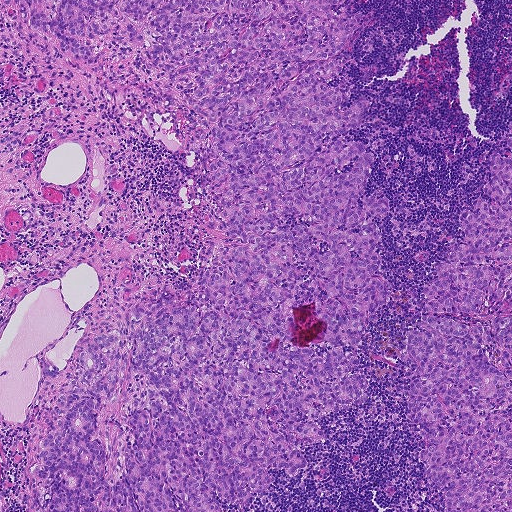
This is a crop of a whole-slide image: an H&E-stained breast-cancer sentinel lymph node section at roughly 5× magnification (the crop spans about 0.93 mm).
Question: Is there metastatic carcinoma in this field?
Answer: Yes.
Boundaries of three metastatic tumour regions, simplified and listed clockwise, largest first: region 1: (5, 5), (375, 11), (344, 74), (345, 105), (372, 98), (344, 135), (390, 211), (371, 220), (391, 291), (353, 348), (367, 395), (240, 511), (25, 511), (85, 343), (192, 296), (223, 228), (199, 184), (210, 127), (143, 66), (156, 38), (133, 47), (120, 24), (87, 68); region 2: (487, 153), (511, 158), (511, 511), (444, 511), (444, 490), (425, 481), (423, 435), (404, 412), (418, 366), (405, 340), (422, 309), (422, 286), (462, 238), (457, 218), (481, 197); region 3: (510, 119), (511, 119), (511, 152), (503, 143), (508, 135), (505, 125).
About 55% of this field is tumour.

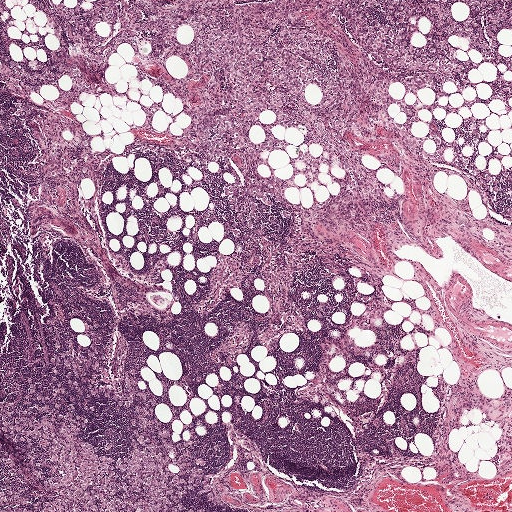
H&E-stained section of a sentinel lymph node (breast cancer), from a whole-slide image, viewed at about 2.5×: the field is about 2.0 mm across.
Question: Is there metastatic carcinoma in this field?
Answer: Yes.
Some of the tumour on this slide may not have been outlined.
The outlined metastatic tumour's edge, as a closed clockwise path of 20 points: (27, 385), (38, 387), (78, 411), (101, 454), (118, 457), (131, 449), (134, 416), (151, 408), (172, 444), (204, 462), (208, 487), (203, 495), (187, 495), (197, 511), (0, 511), (0, 454), (41, 487), (23, 449), (4, 430), (7, 412).
The annotated tumour makes up about 5% of the crop.

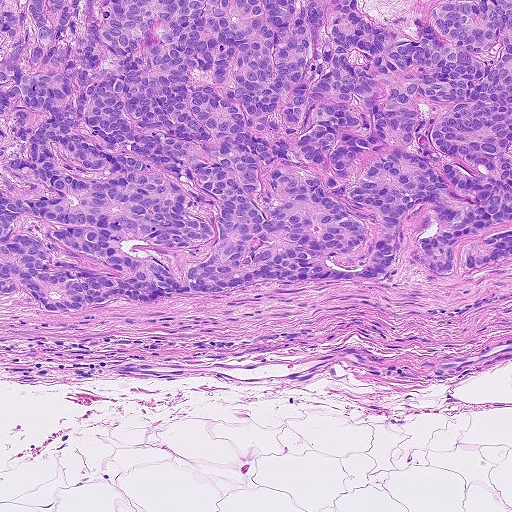
H&E-stained section of a sentinel lymph node (breast cancer), from a whole-slide image, viewed at about 10×: the field is about 0.46 mm across.
Question: Is there metastatic carcinoma in this field?
Answer: Yes.
One metastatic tumour region; its boundary, reduced to 13 corners and listed clockwise: (0, 0), (511, 0), (511, 261), (442, 280), (421, 275), (403, 252), (400, 273), (381, 281), (256, 284), (72, 315), (52, 315), (18, 292), (0, 296).
About 55% of this field is tumour.

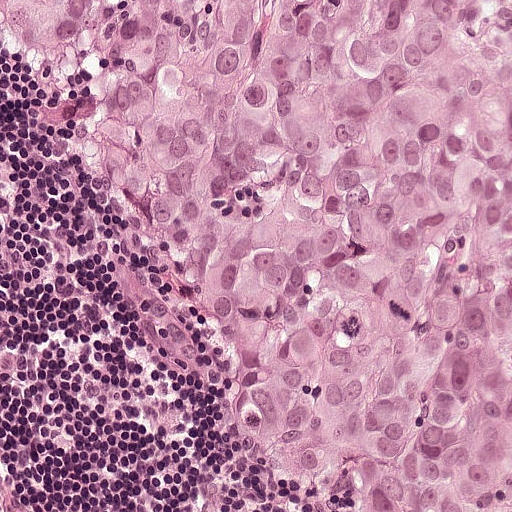
H&E-stained section of a sentinel lymph node (breast cancer), from a whole-slide image, viewed at about 20×: the field is about 0.25 mm across.
Question: Is there metastatic carcinoma in this field?
Answer: Yes.
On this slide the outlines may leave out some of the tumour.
Tumour region outline (a closed clockwise path, crop pixels): (0, 0), (511, 0), (511, 511), (304, 511), (250, 468), (172, 362), (140, 265), (76, 188), (58, 115), (12, 76).
The annotated tumour makes up about 75% of the crop.